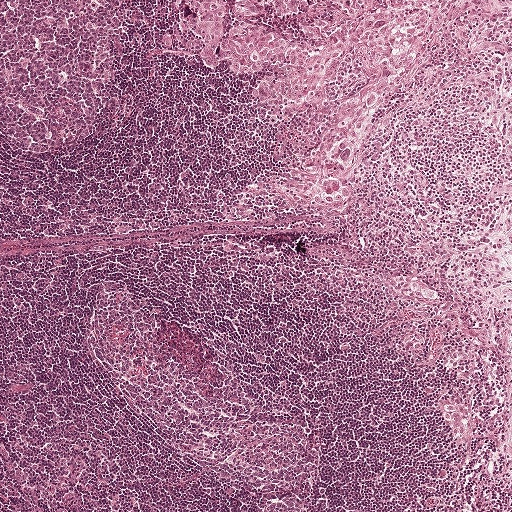
Lymph node section stained with H&E, from a whole-slide image of a breast-cancer sentinel node. Magnification about 5×, about 1 mm across the frame.
Metastatic tumour outline, simplified to 13 points and listed clockwise in crop pixels (x, y): (181, 0), (440, 0), (367, 155), (352, 208), (336, 217), (282, 221), (242, 206), (244, 183), (274, 148), (273, 130), (236, 79), (196, 66), (162, 41).
Tumour covers about 15% of the frame.